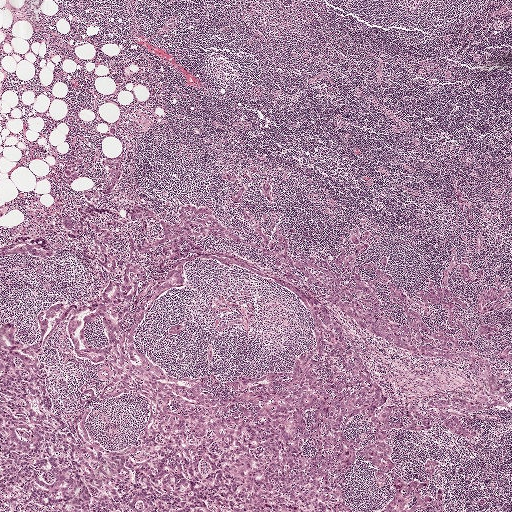
This is a crop of a whole-slide image: an H&E-stained breast-cancer sentinel lymph node section at roughly 2.5× magnification (the crop spans about 2.0 mm).
Metastatic tumour is annotated in this field.
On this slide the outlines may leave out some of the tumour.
Boundaries of three metastatic tumour regions, simplified and listed clockwise, largest first: region 1: (302, 297), (331, 310), (384, 397), (376, 413), (345, 428), (346, 438), (398, 404), (434, 416), (432, 428), (399, 431), (395, 465), (385, 474), (361, 464), (347, 481), (346, 497), (364, 511), (140, 511), (119, 465), (170, 381), (240, 379), (311, 348), (315, 326); region 2: (61, 301), (64, 306), (52, 321), (42, 353), (56, 413), (39, 442), (37, 489), (31, 499), (23, 491), (1, 503), (0, 327), (14, 322), (21, 343), (30, 344), (34, 339), (38, 311), (45, 304); region 3: (410, 475), (422, 478), (436, 492), (442, 489), (445, 492), (444, 507), (448, 511), (373, 511), (380, 508), (390, 499), (396, 480).
About 15% of the image area is annotated as tumour.